Question: 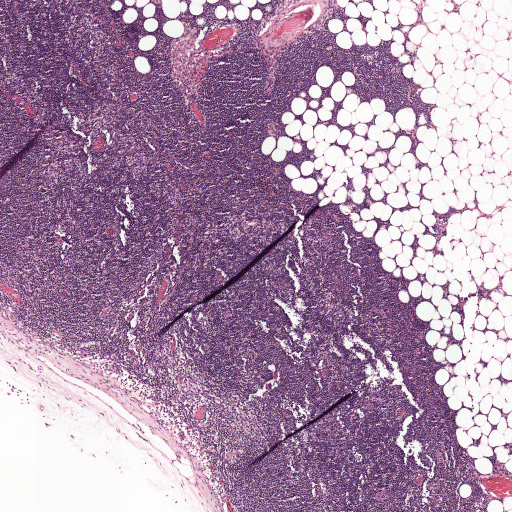
At roughly what magnification is this field shown?

Choices:
 (A) about 2.5×
 (B) about 40×
 (C) about 20×
 (D) about 10×
 (E) about 5×

Answer: (A) about 2.5×
Lymph node section stained with H&E, from a whole-slide image of a breast-cancer sentinel node. Magnification about 2.5×, about 2.0 mm across the frame.